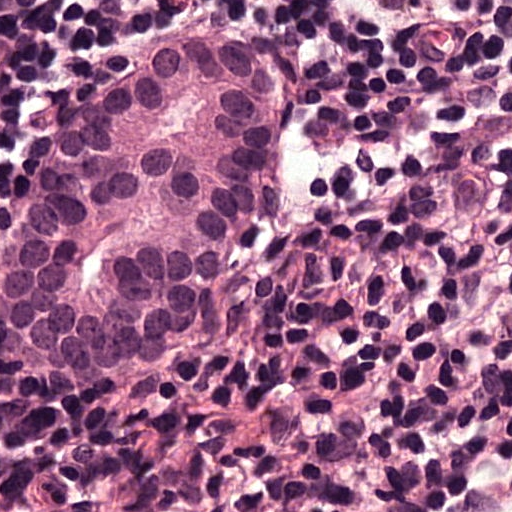
A 0.12-mm field of an H&E-stained sentinel lymph node from a breast-cancer patient (whole-slide image), shown at about 40×.
The outlined metastatic tumour's edge, as a closed clockwise path of 10 points: (270, 49), (294, 115), (293, 169), (191, 356), (138, 380), (48, 380), (14, 349), (11, 288), (59, 163), (157, 51).
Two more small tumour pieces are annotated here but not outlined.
Tumour covers about 25% of the frame.